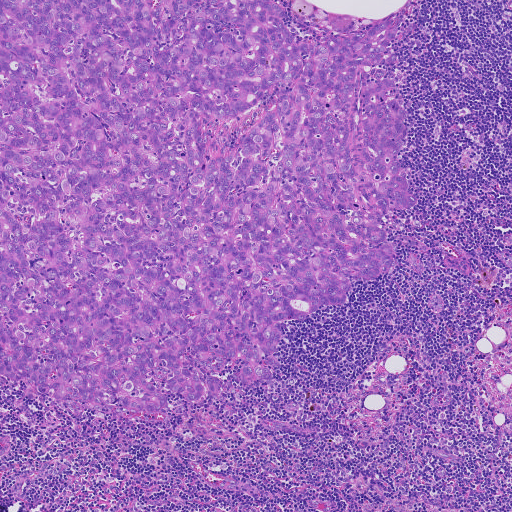
Lymph node section stained with H&E, from a whole-slide image of a breast-cancer sentinel node. Magnification about 5×, about 0.93 mm across the frame.
The outlined metastatic tumour's edge, as a closed clockwise path of 24 points: (0, 0), (271, 0), (297, 44), (317, 46), (397, 25), (373, 77), (398, 78), (409, 113), (397, 156), (417, 200), (383, 218), (392, 270), (277, 322), (282, 366), (267, 379), (242, 382), (245, 362), (226, 360), (208, 371), (218, 391), (174, 391), (164, 414), (74, 412), (0, 375).
The annotated tumour makes up about 55% of the crop.